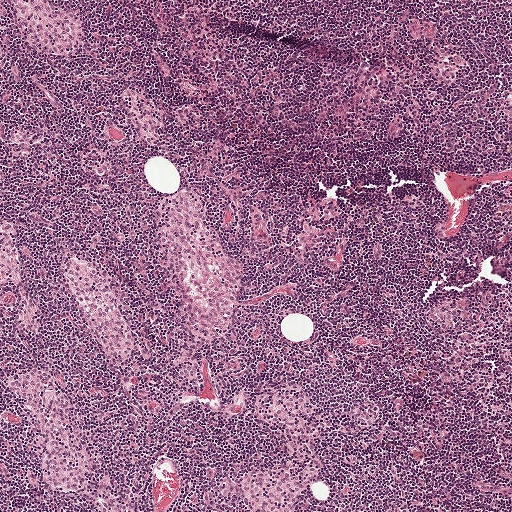
Lymph node section stained with H&E, from a whole-slide image of a breast-cancer sentinel node. Magnification about 5×, about 1 mm across the frame.
Question: Does this lymph node field contain metastatic tumour?
Answer: No: no metastatic tumour is outlined anywhere in this field.